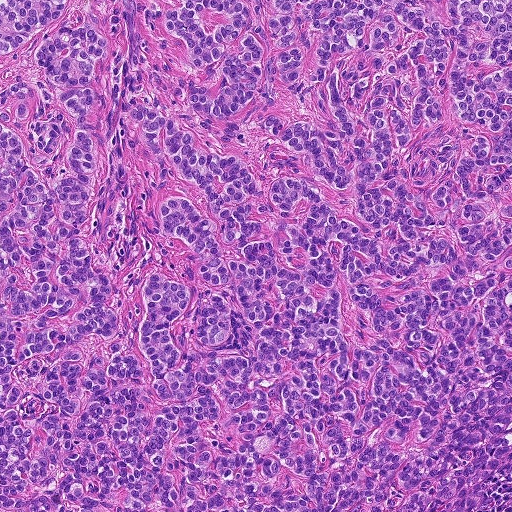
H&E-stained section of a sentinel lymph node (breast cancer), from a whole-slide image, viewed at about 10×: the field is about 0.46 mm across.
This field holds annotated metastatic tumour.
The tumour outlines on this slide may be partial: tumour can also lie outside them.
Metastatic tumour covers the whole field.
The annotated tumour makes up over 95% of the crop.